Question: 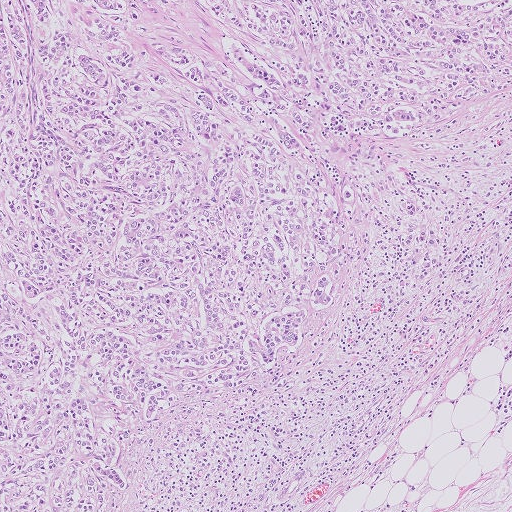
A 1.0-mm field of an H&E-stained sentinel lymph node from a breast-cancer patient (whole-slide image), shown at about 5×.
What fraction of the image area is metastatic tumour?

Choices:
 (A) about 25% to 45%
 (B) about 5% or less
 (C) about 50% or more
 (D) none: no tumour is outlined
 (E) about 10% to 20%

Answer: (C) about 50% or more
About 65% of the field is tumour.
Three metastatic tumour regions, each outlined as a closed clockwise path in crop pixels (x, y), largest first: region 1: (0, 0), (511, 0), (511, 84), (421, 128), (347, 144), (340, 165), (359, 192), (330, 302), (254, 382), (184, 398), (126, 445), (119, 510), (0, 511); region 2: (427, 221), (437, 223), (443, 241), (444, 260), (432, 275), (422, 280), (415, 275), (414, 254), (396, 247), (395, 238), (409, 225); region 3: (408, 202), (410, 202), (419, 204), (419, 210), (416, 216), (408, 216), (402, 208).